This is a crop of a whole-slide image: an H&E-stained breast-cancer sentinel lymph node section at roughly 10× magnification (the crop spans about 0.5 mm).
Image:
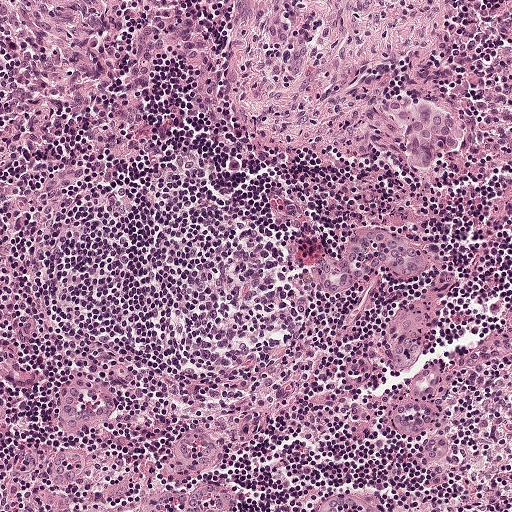
Question:
Show where the tumour is in this image.
Answer:
Metastatic tumour outline, simplified to 14 points and listed clockwise in crop pixels (x, y): (406, 90), (428, 96), (435, 103), (467, 119), (465, 150), (458, 156), (445, 156), (421, 175), (411, 174), (401, 158), (398, 132), (378, 120), (377, 100), (390, 91).
The annotated tumour makes up under 5% of the crop.